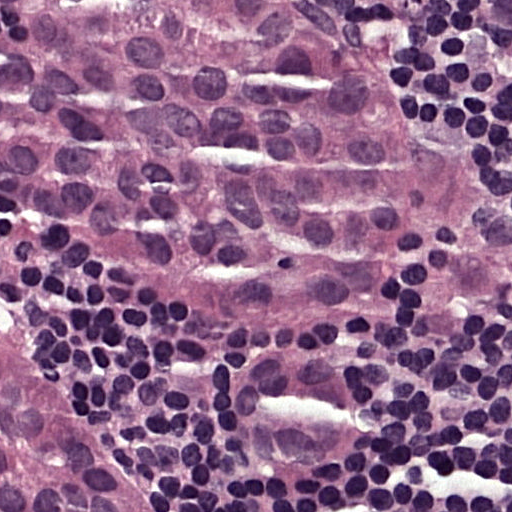
This is a crop of a whole-slide image: an H&E-stained breast-cancer sentinel lymph node section at roughly 40× magnification (the crop spans about 0.12 mm).
Outlines of two tumour regions, largest first (closed clockwise paths, crop pixels): region 1: (0, 0), (317, 0), (432, 121), (464, 207), (443, 293), (370, 344), (364, 433), (291, 482), (83, 311), (0, 195); region 2: (0, 323), (15, 342), (149, 468), (185, 511), (0, 511).
About 65% of the image area is annotated as tumour.